Question: 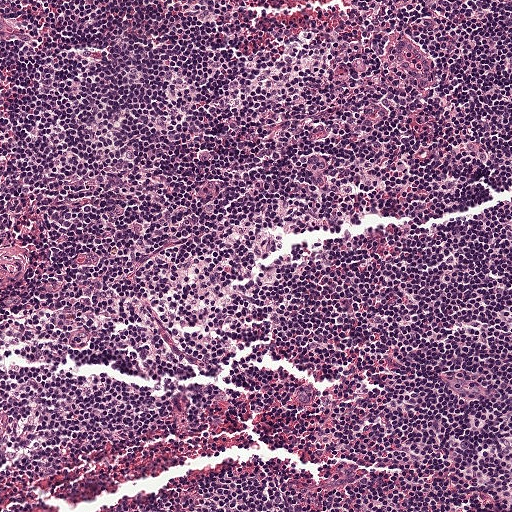
Which magnification is this H&E lymph node field most likely shown at?

Choices:
 (A) about 5×
 (B) about 2.5×
 (C) about 10×
 (D) about 20×
 (E) about 40×

Answer: (C) about 10×
Lymph node section stained with H&E, from a whole-slide image of a breast-cancer sentinel node. Magnification about 10×, about 0.5 mm across the frame.